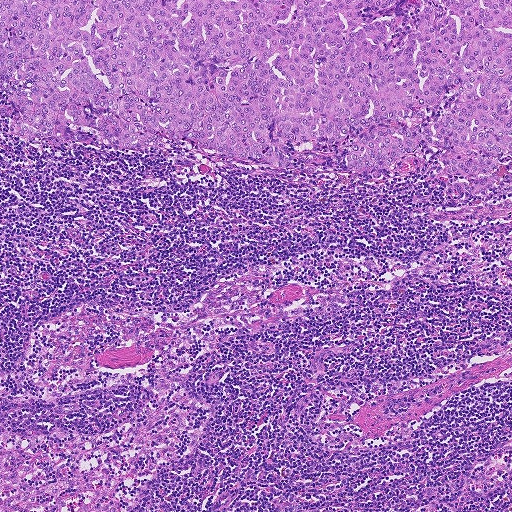
A 0.93-mm field of an H&E-stained sentinel lymph node from a breast-cancer patient (whole-slide image), shown at about 5×.
Metastatic tumour is annotated in this field.
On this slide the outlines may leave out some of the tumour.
Tumour region outline (a closed clockwise path, crop pixels): (0, 0), (511, 0), (511, 155), (474, 195), (451, 186), (469, 179), (442, 168), (445, 152), (420, 144), (377, 176), (352, 172), (347, 153), (370, 130), (331, 146), (287, 139), (293, 164), (281, 168), (162, 136), (128, 150), (78, 125), (11, 134), (6, 96), (35, 83), (1, 80).
About 30% of the image area is annotated as tumour.